Image:
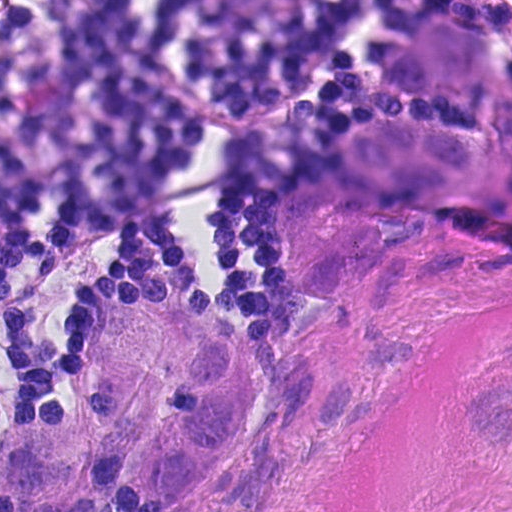
Lymph node section stained with H&E, from a whole-slide image of a breast-cancer sentinel node. Magnification about 40×, about 0.12 mm across the frame.
Question:
Trace the edge of each tumour region in this crop, as (x, y) pixel points.
Answer:
Two metastatic tumour regions, each outlined as a closed clockwise path in crop pixels (x, y), largest first: region 1: (145, 291), (199, 296), (243, 330), (268, 379), (268, 434), (233, 511), (0, 511), (0, 446), (8, 429), (62, 422), (97, 318); region 2: (393, 115), (489, 137), (492, 168), (474, 192), (380, 214), (393, 245), (371, 268), (315, 295), (288, 281), (273, 252), (274, 220), (287, 191), (314, 178), (347, 174), (338, 140), (358, 123).
The annotated tumour makes up about 25% of the crop.